Question: 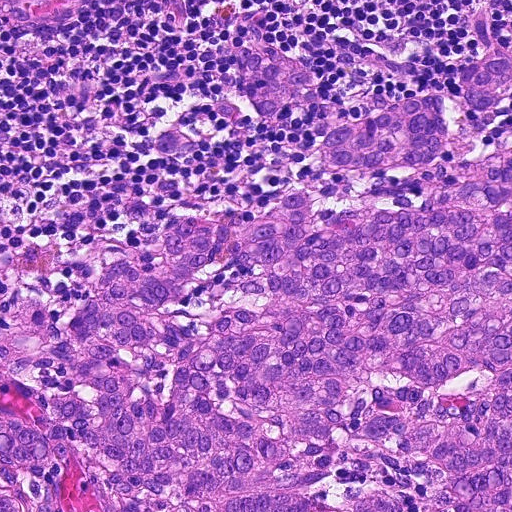
A 0.23-mm field of an H&E-stained sentinel lymph node from a breast-cancer patient (whole-slide image), shown at about 20×.
Roughly what share of this field is metastatic tumour?

Choices:
 (A) about 25% to 45%
 (B) about 5% or less
 (C) none: no tumour is outlined
 (D) about 50% or more
 (E) about 10% to 20%

Answer: (D) about 50% or more
About 65% of the field is tumour.
Metastatic tumour outline, simplified to 24 points and listed clockwise in crop pixels (x, y): (511, 37), (511, 100), (466, 148), (500, 152), (511, 511), (0, 511), (0, 415), (43, 415), (52, 358), (0, 311), (0, 282), (54, 309), (175, 206), (291, 185), (420, 201), (415, 170), (307, 166), (314, 108), (250, 111), (240, 44), (308, 64), (342, 118), (408, 88), (442, 99).